H&E-stained section of a sentinel lymph node (breast cancer), from a whole-slide image, viewed at about 20×: the field is about 0.23 mm across.
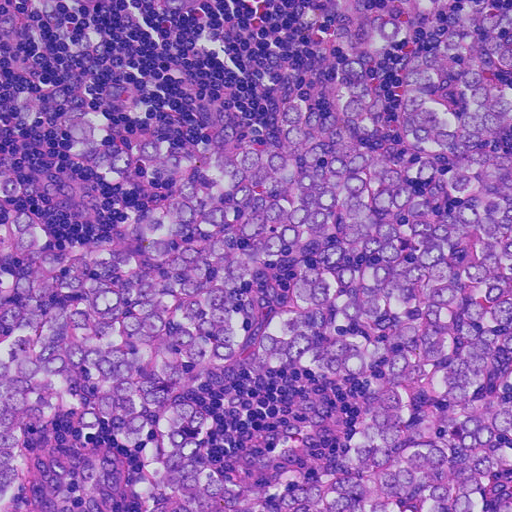
Tumour region outline (a closed clockwise path, crop pixels): (414, 0), (511, 0), (511, 511), (0, 511), (0, 176), (28, 189), (14, 206), (54, 246), (84, 246), (171, 174), (90, 170), (59, 123), (80, 103), (106, 102), (122, 139), (200, 156), (282, 130), (278, 102), (341, 52), (364, 56), (393, 137), (402, 80), (443, 42), (448, 15).
About 75% of the image area is annotated as tumour.